Question: 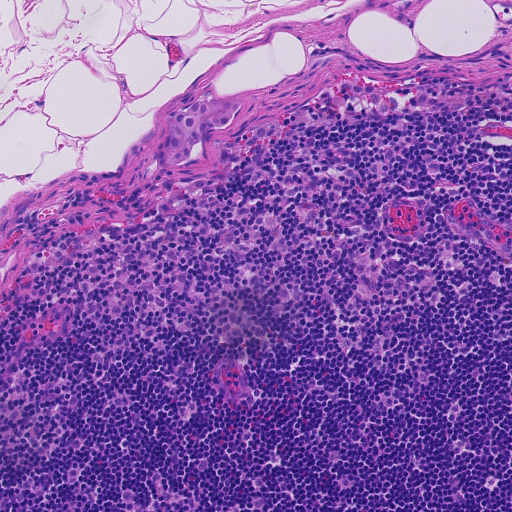
At roughly what magnification is this field shown?

Choices:
 (A) about 20×
 (B) about 10×
 (C) about 40×
 (D) about 5×
 (E) about 2.5×

Answer: (B) about 10×
Lymph node section stained with H&E, from a whole-slide image of a breast-cancer sentinel node. Magnification about 10×, about 0.46 mm across the frame.
Tumour region outline (a closed clockwise path, crop pixels): (218, 96), (244, 100), (242, 110), (234, 114), (231, 124), (224, 129), (215, 129), (206, 135), (188, 160), (164, 168), (155, 166), (152, 161), (151, 151), (163, 126), (164, 112), (190, 106), (196, 100).
Under 5% of this field is tumour.